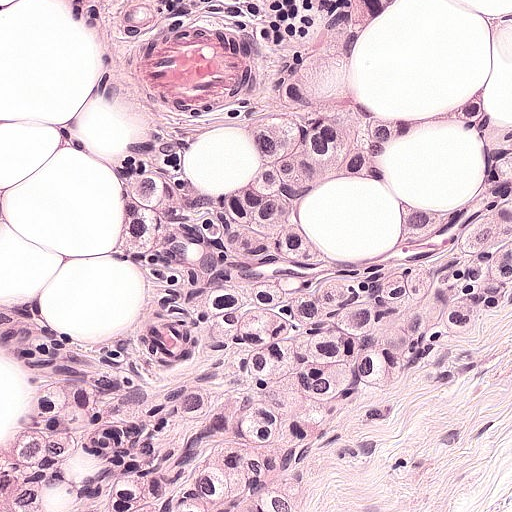
Lymph node section stained with H&E, from a whole-slide image of a breast-cancer sentinel node. Magnification about 20×, about 0.25 mm across the frame.
One metastatic tumour region; its boundary, reduced to 23 corners and listed clockwise: (81, 0), (358, 0), (353, 38), (408, 134), (316, 171), (308, 210), (342, 245), (405, 236), (407, 197), (457, 202), (486, 88), (510, 118), (511, 296), (415, 352), (308, 510), (0, 511), (16, 386), (0, 362), (0, 289), (70, 322), (124, 303), (111, 222), (136, 105).
About 65% of the image area is annotated as tumour.